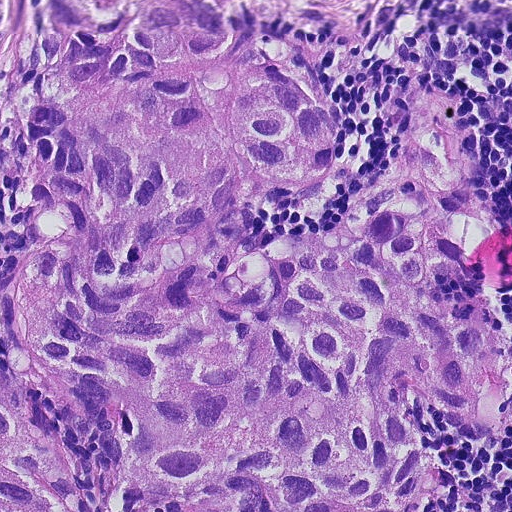
Lymph node section stained with H&E, from a whole-slide image of a breast-cancer sentinel node. Magnification about 20×, about 0.23 mm across the frame.
Tumour region outline (a closed clockwise path, crop pixels): (0, 0), (383, 0), (348, 26), (288, 25), (340, 116), (338, 146), (324, 172), (268, 191), (251, 248), (340, 218), (400, 152), (416, 95), (443, 83), (486, 173), (493, 232), (428, 280), (511, 327), (511, 441), (474, 442), (404, 395), (430, 470), (430, 511), (0, 511).
About 85% of the image area is annotated as tumour.